Image:
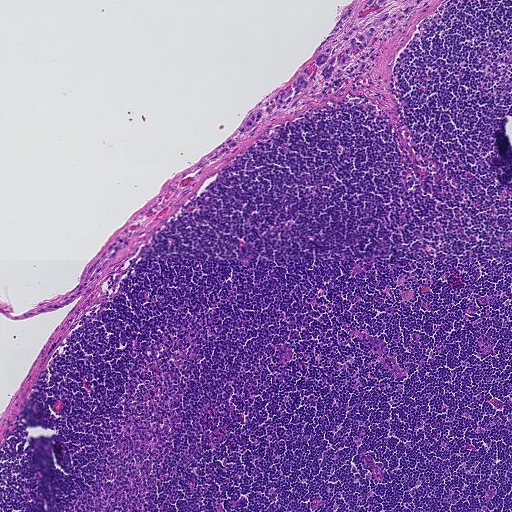
Lymph node section stained with H&E, from a whole-slide image of a breast-cancer sentinel node. Magnification about 5×, about 0.93 mm across the frame.
Question:
Which parts of this field are metastatic tumour?
Answer:
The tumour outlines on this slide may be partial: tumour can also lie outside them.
Metastatic tumour outline, simplified to 8 points and listed clockwise in crop pixels (x, y): (354, 0), (428, 0), (334, 92), (282, 110), (253, 128), (236, 130), (260, 99), (289, 80).
About 5% of the image area is annotated as tumour.